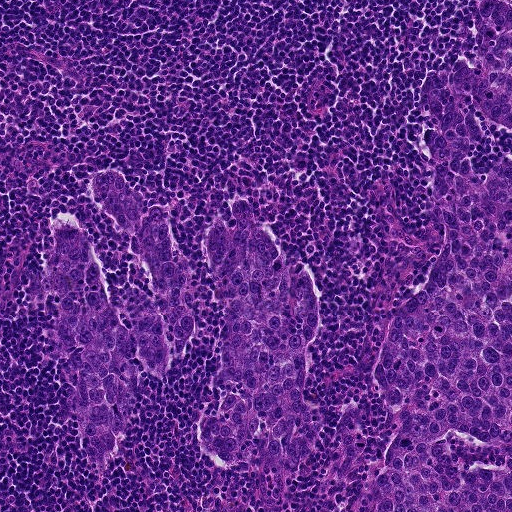
Lymph node section stained with H&E, from a whole-slide image of a breast-cancer sentinel node. Magnification about 10×, about 0.46 mm across the frame.
Three metastatic tumour regions, each outlined as a closed clockwise path in crop pixels (x, y), largest first: region 1: (482, 0), (511, 0), (511, 130), (470, 107), (480, 140), (472, 172), (488, 170), (498, 156), (511, 159), (511, 511), (369, 511), (368, 488), (393, 434), (373, 364), (390, 312), (438, 252), (426, 75), (450, 78), (477, 57), (473, 23); region 2: (118, 168), (144, 195), (146, 216), (153, 205), (166, 207), (169, 233), (192, 278), (193, 328), (183, 350), (156, 380), (134, 356), (138, 380), (150, 384), (132, 398), (130, 422), (99, 473), (90, 464), (66, 404), (72, 366), (55, 332), (60, 296), (24, 290), (28, 278), (40, 276), (50, 264), (53, 228), (58, 215), (69, 210), (90, 241), (121, 325), (151, 295), (146, 268), (121, 226), (102, 208), (94, 185), (95, 173); region 3: (240, 201), (288, 272), (312, 274), (319, 303), (303, 389), (324, 419), (310, 477), (287, 474), (257, 453), (231, 470), (196, 436), (197, 423), (220, 418), (223, 398), (245, 401), (238, 383), (213, 385), (222, 324), (203, 265), (204, 236).
About 35% of this field is tumour.